Question: 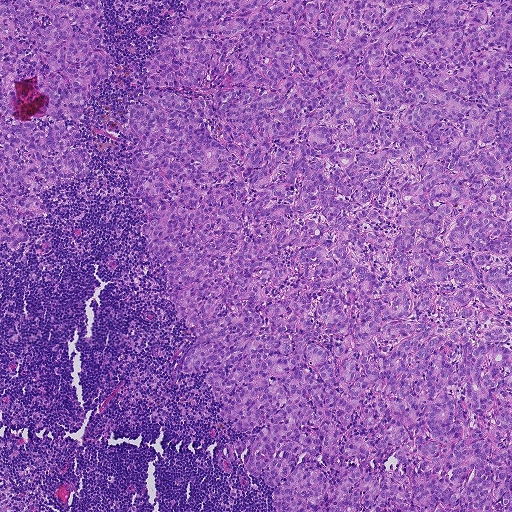
Lymph node section stained with H&E, from a whole-slide image of a breast-cancer sentinel node. Magnification about 5×, about 0.93 mm across the frame.
Roughly what share of this field is metastatic tumour?

Choices:
 (A) about 50% or more
 (B) about 25% to 45%
 (C) none: no tumour is outlined
 (D) about 10% to 20%
 (E) about 5% or less

Answer: (A) about 50% or more
About 75% of the field is tumour.
Boundaries of two metastatic tumour regions, simplified and listed clockwise, largest first: region 1: (182, 0), (511, 0), (511, 511), (277, 511), (275, 488), (240, 456), (230, 473), (218, 467), (222, 447), (247, 433), (219, 420), (225, 402), (207, 372), (179, 375), (175, 366), (193, 333), (174, 316), (166, 264), (147, 255), (145, 209), (126, 186), (140, 140), (127, 114), (144, 60); region 2: (0, 0), (98, 0), (107, 20), (96, 26), (104, 32), (113, 65), (75, 122), (82, 129), (78, 146), (91, 160), (86, 179), (55, 185), (40, 196), (53, 219), (24, 220), (30, 243), (18, 253), (0, 244).